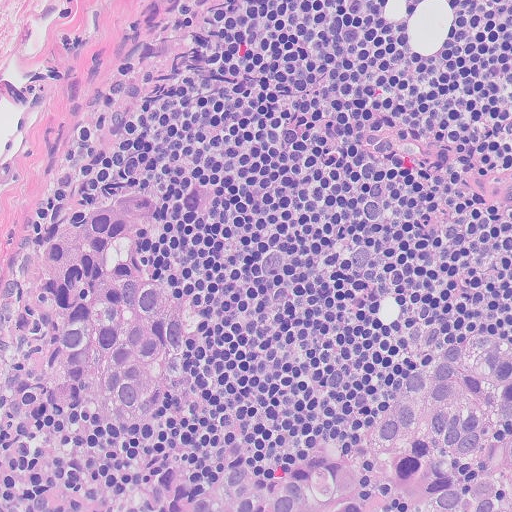
A 0.26-mm field of an H&E-stained sentinel lymph node from a breast-cancer patient (whole-slide image), shown at about 20×.
Boundaries of two metastatic tumour regions, simplified and listed clockwise, largest first: region 1: (500, 332), (511, 343), (511, 511), (182, 511), (194, 490), (241, 455), (328, 446), (352, 435), (383, 392), (449, 334); region 2: (150, 187), (165, 204), (142, 252), (188, 281), (192, 339), (186, 364), (152, 412), (129, 428), (102, 428), (78, 416), (54, 401), (35, 372), (35, 344), (7, 295), (5, 268), (44, 218), (68, 202), (120, 188).
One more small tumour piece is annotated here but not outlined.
About 25% of the image area is annotated as tumour.